Question: 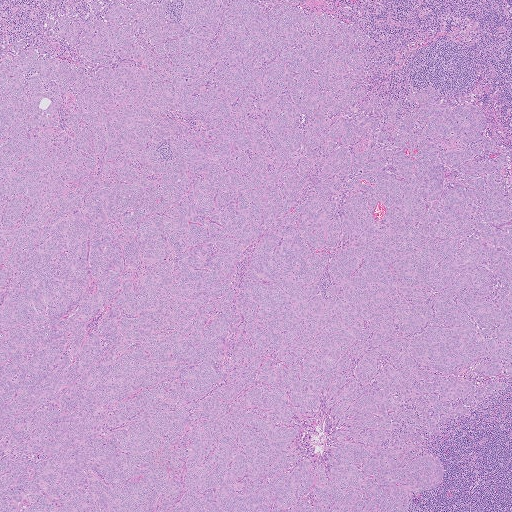
A 2.0-mm field of an H&E-stained sentinel lymph node from a breast-cancer patient (whole-slide image), shown at about 2.5×.
About how much of this crop is taken up by metastatic carcinoma?

Choices:
 (A) about 25% to 45%
 (B) about 50% or more
 (C) none: no tumour is outlined
 (D) about 10% to 20%
 (E) about 5% or less

Answer: (B) about 50% or more
About 90% of the field is tumour.
Tumour region outline (a closed clockwise path, crop pixels): (92, 2), (347, 10), (389, 52), (369, 71), (371, 91), (401, 100), (400, 116), (415, 90), (466, 96), (509, 148), (511, 374), (475, 381), (507, 388), (426, 440), (446, 478), (408, 511), (0, 511), (0, 51), (21, 37), (76, 64), (43, 29).